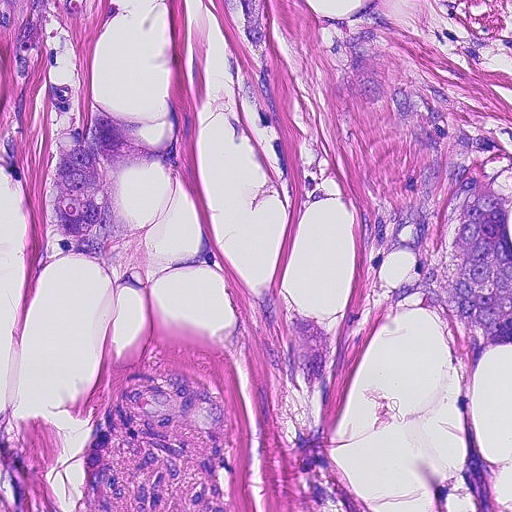
Lymph node section stained with H&E, from a whole-slide image of a breast-cancer sentinel node. Magnification about 20×, about 0.23 mm across the frame.
Boundaries of four metastatic tumour regions, simplified and listed clockwise, largest first: region 1: (0, 0), (66, 0), (60, 4), (78, 56), (78, 138), (100, 97), (122, 116), (154, 126), (136, 144), (175, 156), (176, 166), (148, 159), (124, 170), (112, 196), (142, 230), (118, 244), (112, 270), (116, 314), (96, 394), (102, 400), (176, 370), (222, 395), (234, 446), (226, 471), (227, 511), (208, 511), (198, 431), (94, 409), (92, 365), (108, 312), (102, 262), (78, 255), (36, 265), (32, 188), (47, 140), (38, 72), (17, 179), (0, 173); region 2: (364, 0), (399, 0), (393, 30), (453, 120), (472, 174), (488, 195), (511, 199), (511, 347), (490, 357), (462, 387), (434, 311), (408, 303), (388, 307), (407, 258), (382, 251), (370, 226), (410, 154), (388, 104), (360, 112), (318, 40), (320, 14), (347, 14); region 3: (214, 0), (263, 0), (268, 52), (286, 132), (290, 184), (290, 203), (286, 175), (275, 150), (259, 127); region 4: (2, 493), (26, 502), (40, 511), (0, 511), (0, 496).
The annotated tumour makes up about 25% of the crop.